Question: 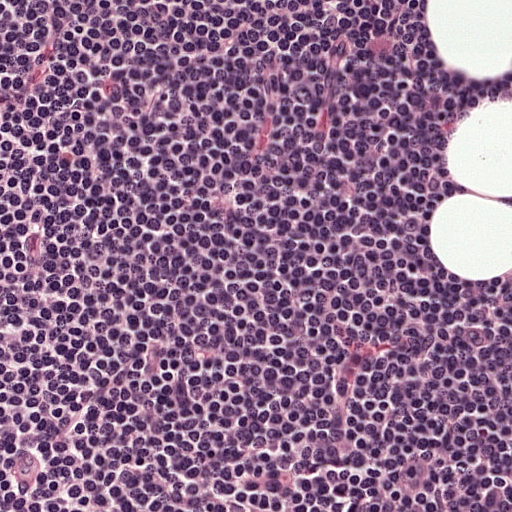
At roughly what magnification is this field shown?

Choices:
 (A) about 20×
 (B) about 10×
 (C) about 2.5×
 (D) about 5×
 (E) about 40×

Answer: (A) about 20×
A 0.25-mm field of an H&E-stained sentinel lymph node from a breast-cancer patient (whole-slide image), shown at about 20×.